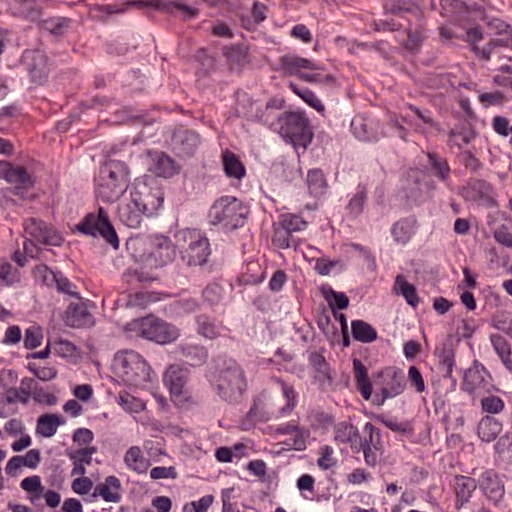
This is a crop of a whole-slide image: an H&E-stained breast-cancer sentinel lymph node section at roughly 40× magnification (the crop spans about 0.12 mm).
The outlined metastatic tumour's edge, as a closed clockwise path of 17 points: (319, 77), (353, 77), (410, 99), (457, 155), (465, 199), (416, 324), (316, 459), (147, 489), (91, 465), (44, 412), (38, 334), (79, 243), (79, 205), (53, 180), (50, 159), (157, 99), (285, 96).
About 50% of the image area is annotated as tumour.